Question: 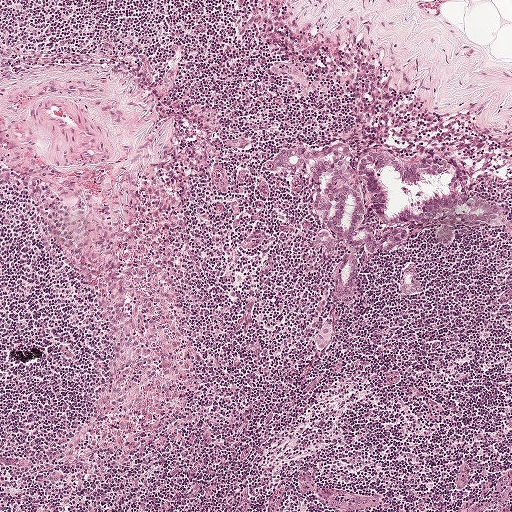
A 1-mm field of an H&E-stained sentinel lymph node from a breast-cancer patient (whole-slide image), shown at about 5×.
About how much of this crop is taken up by metastatic carcinoma?

Choices:
 (A) about 5% or less
 (B) about 50% or more
 (C) none: no tumour is outlined
 (D) about 10% to 20%
 (E) about 25% to 45%

Answer: (A) about 5% or less
About 5% of the field is tumour.
Three metastatic tumour regions, each outlined as a closed clockwise path in crop pixels (x, y), largest first: region 1: (338, 143), (364, 154), (388, 150), (411, 165), (428, 154), (458, 155), (472, 169), (472, 194), (501, 204), (505, 222), (464, 225), (445, 249), (432, 224), (395, 254), (362, 254), (352, 300), (339, 299), (336, 260), (312, 240), (319, 220), (308, 182), (278, 170), (273, 155), (286, 146); region 2: (413, 262), (415, 264), (422, 288), (419, 293), (407, 294), (397, 291), (398, 280), (405, 264); region 3: (324, 322), (334, 324), (335, 332), (330, 345), (321, 352), (315, 351), (313, 343), (320, 326).